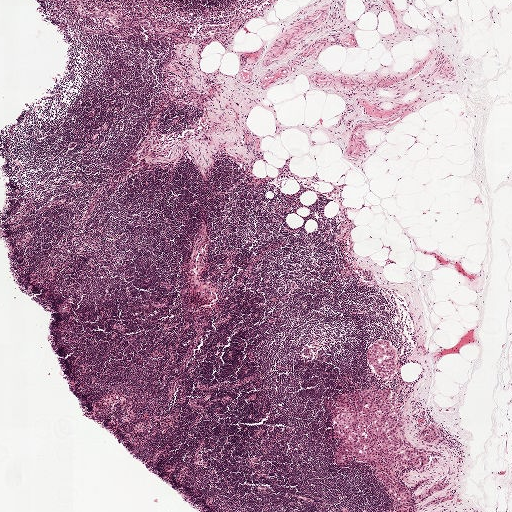
Lymph node section stained with H&E, from a whole-slide image of a breast-cancer sentinel node. Magnification about 2.5×, about 2.0 mm across the frame.
Boundaries of four metastatic tumour regions, simplified and listed clockwise, largest first: region 1: (370, 388), (385, 390), (404, 422), (400, 433), (405, 442), (427, 458), (422, 466), (399, 468), (414, 511), (392, 511), (386, 489), (368, 465), (333, 464), (335, 449), (340, 442), (333, 434), (331, 418), (336, 407), (342, 402), (351, 403), (353, 396); region 2: (383, 340), (391, 344), (394, 349), (397, 360), (391, 377), (379, 378), (370, 367), (366, 352), (373, 342); region 3: (430, 425), (434, 427), (439, 433), (439, 436), (437, 440), (426, 443), (421, 441), (419, 435), (422, 429); region 4: (444, 478), (448, 485), (434, 496), (426, 496), (425, 493), (427, 488), (437, 481).
About 5% of the image area is annotated as tumour.